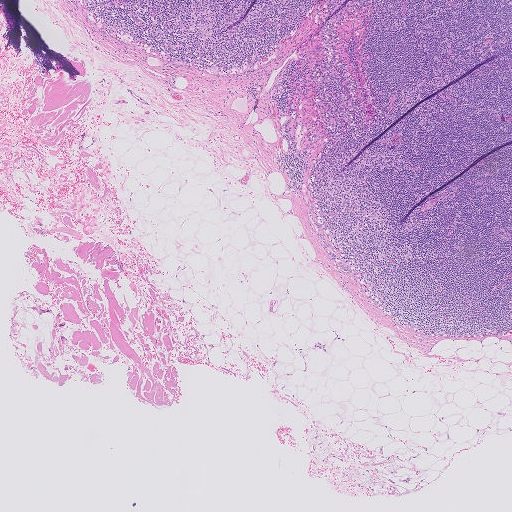
Lymph node section stained with H&E, from a whole-slide image of a breast-cancer sentinel node. Magnification about 2.5×, about 2.0 mm across the frame.
Metastatic tumour outline, simplified to 12 points and listed clockwise in crop pixels (x, y): (337, 261), (341, 261), (343, 262), (351, 270), (351, 271), (351, 273), (350, 274), (348, 274), (343, 271), (341, 268), (337, 264), (336, 262).
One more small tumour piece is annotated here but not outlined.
Under 5% of the image area is annotated as tumour.